Image:
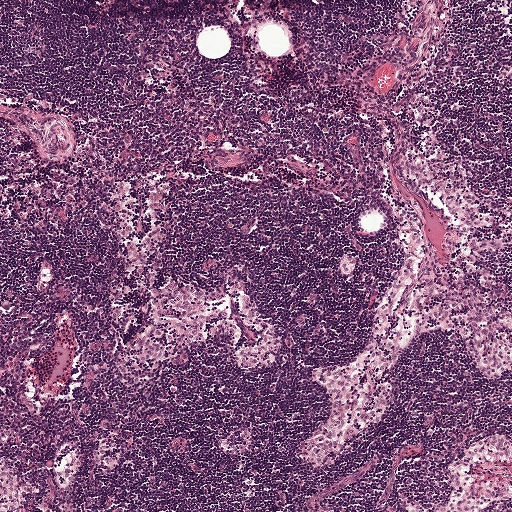
This is a crop of a whole-slide image: an H&E-stained breast-cancer sentinel lymph node section at roughly 5× magnification (the crop spans about 1 mm).
Question:
Is there metastatic carcinoma in this field?
Answer:
No: no metastatic tumour is outlined anywhere in this field.